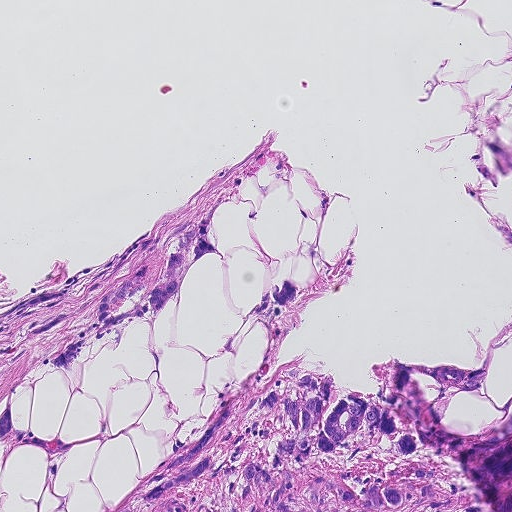
A 0.46-mm field of an H&E-stained sentinel lymph node from a breast-cancer patient (whole-slide image), shown at about 10×.
This field holds annotated metastatic tumour.
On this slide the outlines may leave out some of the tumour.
Outlines of five tumour regions, largest first (closed clockwise paths, crop pixels): region 1: (322, 281), (276, 353), (278, 370), (298, 365), (361, 394), (378, 394), (371, 358), (474, 368), (509, 315), (511, 511), (105, 511), (190, 444), (219, 397), (261, 365), (268, 332), (256, 318), (239, 321), (266, 285); region 2: (208, 215), (216, 248), (194, 262), (164, 311), (88, 344), (68, 371), (30, 372), (17, 384), (10, 416), (37, 438), (59, 435), (73, 447), (68, 453), (52, 455), (0, 441), (9, 389), (0, 396), (0, 314), (100, 262), (156, 220), (162, 225), (151, 282), (169, 250); region 3: (482, 136), (511, 150), (511, 174), (495, 180), (490, 170), (488, 152); region 4: (420, 0), (435, 0), (440, 4), (457, 1), (458, 0), (470, 0), (457, 12), (439, 12), (424, 4); region 5: (511, 81), (511, 93), (501, 99).
About 25% of the image area is annotated as tumour.